Question: 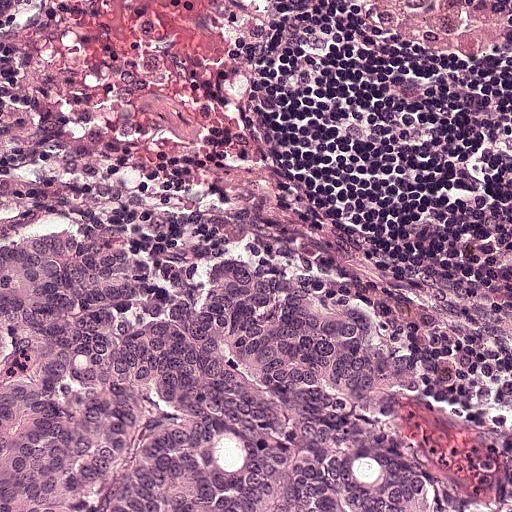
A 0.25-mm field of an H&E-stained sentinel lymph node from a breast-cancer patient (whole-slide image), shown at about 20×.
Roughly what share of this field is metastatic tumour?

Choices:
 (A) about 25% to 45%
 (B) about 10% to 20%
 (C) about 5% or less
 (D) about 50% or more
 (E) none: no tumour is outlined

Answer: (D) about 50% or more
About 50% of the field is tumour.
The outlined metastatic tumour's edge, as a closed clockwise path of 9 points: (66, 198), (156, 202), (239, 244), (327, 266), (481, 380), (511, 388), (511, 511), (0, 511), (0, 240).